Image:
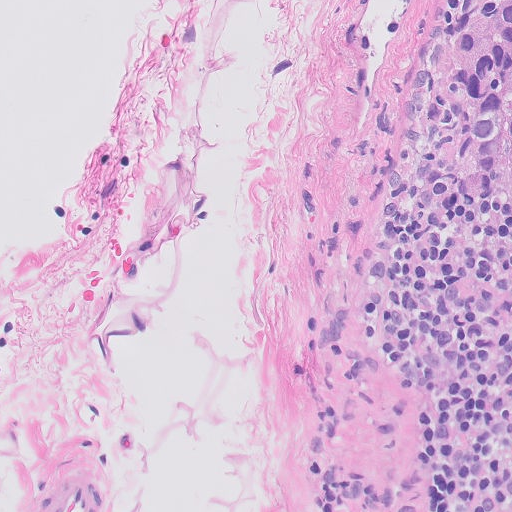
H&E-stained section of a sentinel lymph node (breast cancer), from a whole-slide image, viewed at about 20×: the field is about 0.26 mm across.
Question:
Show where the tumour is in this image.
Answer:
Boundaries of two metastatic tumour regions, simplified and listed clockwise, largest first: region 1: (467, 0), (511, 0), (511, 218), (466, 191), (446, 162), (446, 134), (418, 85), (416, 58), (454, 8); region 2: (511, 430), (511, 498), (508, 488), (500, 459), (508, 431).
About 5% of this field is tumour.